Lymph node section stained with H&E, from a whole-slide image of a breast-cancer sentinel node. Magnification about 10×, about 0.5 mm across the frame.
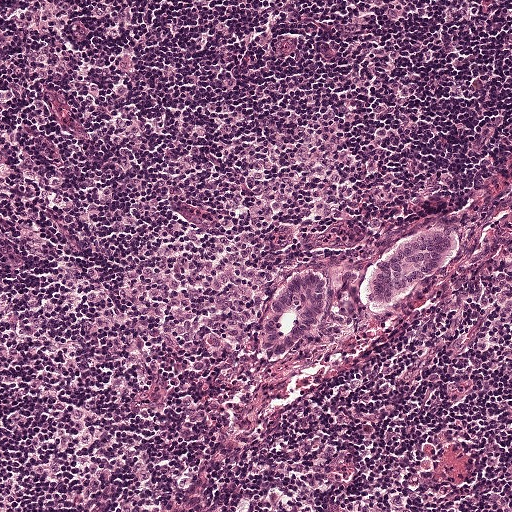
Two metastatic tumour regions, each outlined as a closed clockwise path in crop pixels (x, y), largest first: region 1: (300, 263), (316, 263), (326, 268), (334, 297), (334, 318), (283, 348), (270, 351), (262, 347), (256, 336), (256, 317), (261, 302), (274, 290), (290, 266); region 2: (438, 213), (452, 218), (457, 226), (457, 240), (449, 258), (438, 269), (400, 286), (386, 299), (378, 302), (366, 301), (365, 268), (378, 248), (410, 225).
Tumour covers about 5% of the frame.